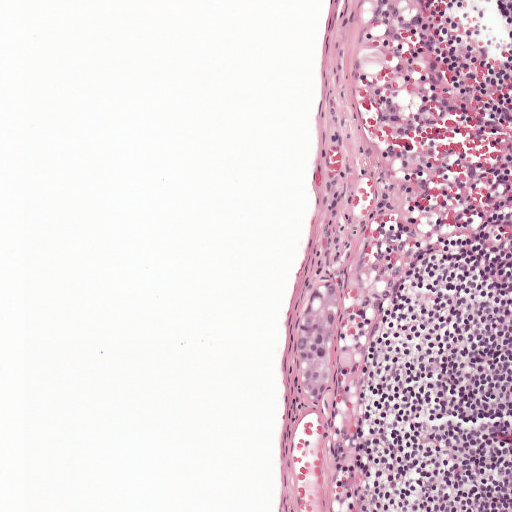
H&E-stained section of a sentinel lymph node (breast cancer), from a whole-slide image, viewed at about 10×: the field is about 0.5 mm across.
One metastatic tumour region; its boundary, reduced to 10 corners and listed clockwise: (328, 278), (336, 290), (341, 315), (341, 340), (330, 389), (314, 405), (301, 394), (296, 370), (299, 319), (309, 295).
Under 5% of the image area is annotated as tumour.